Image:
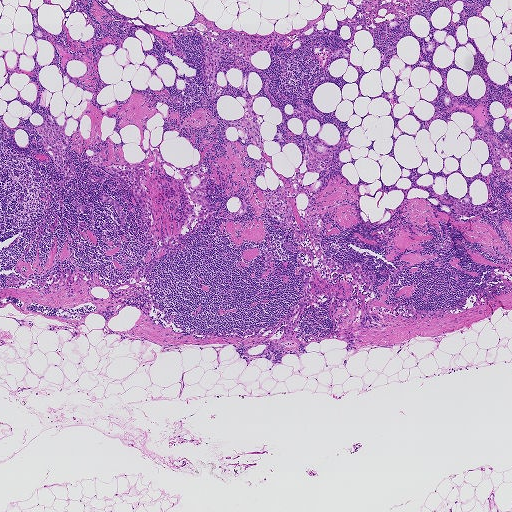
A 1.9-mm field of an H&E-stained sentinel lymph node from a breast-cancer patient (whole-slide image), shown at about 2.5×.
Question:
Is there metastatic carcinoma in this field?
Answer:
No. No metastatic tumour is outlined in this field.